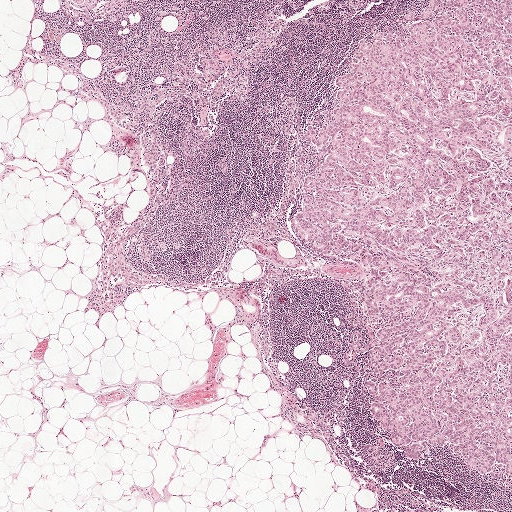
This is a crop of a whole-slide image: an H&E-stained breast-cancer sentinel lymph node section at roughly 2.5× magnification (the crop spans about 2.0 mm).
Question: Is any metastatic breast cancer visible in this crop?
Answer: Yes.
One metastatic tumour region; its boundary, reduced to 24 corners and listed clockwise: (430, 0), (511, 0), (511, 477), (476, 474), (438, 446), (407, 459), (373, 420), (370, 351), (342, 363), (351, 334), (369, 340), (354, 288), (368, 267), (324, 258), (291, 226), (321, 154), (300, 138), (329, 112), (358, 44), (380, 30), (409, 39), (400, 26), (421, 22), (405, 13).
About 30% of the image area is annotated as tumour.

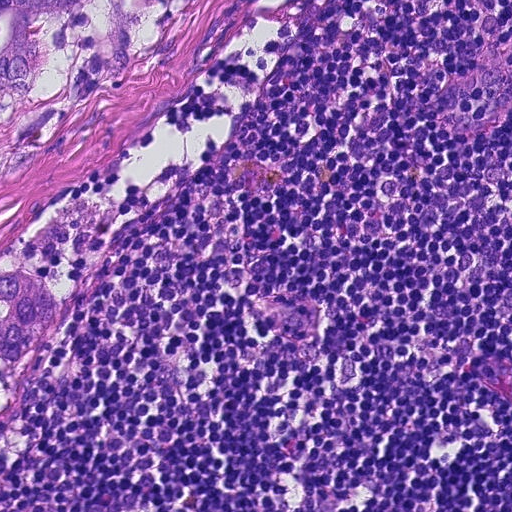
This is a crop of a whole-slide image: an H&E-stained breast-cancer sentinel lymph node section at roughly 20× magnification (the crop spans about 0.23 mm).
Question: Is any metastatic breast cancer visible in this crop?
Answer: Yes.
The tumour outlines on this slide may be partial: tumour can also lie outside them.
The outlined metastatic tumour's edge, as a closed clockwise path of 8 points: (0, 0), (255, 0), (196, 79), (96, 182), (59, 202), (105, 207), (106, 229), (0, 456).
The annotated tumour makes up about 20% of the crop.

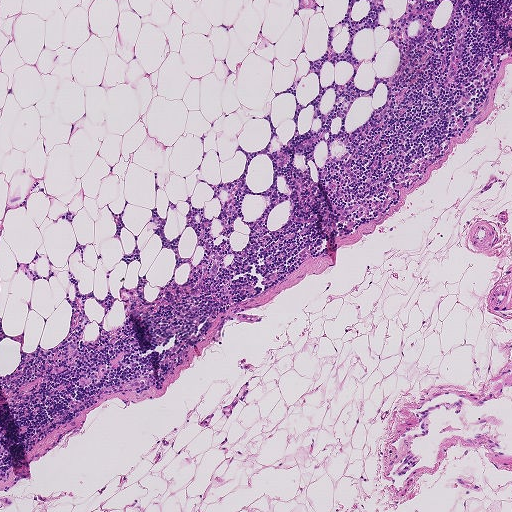
A 0.93-mm field of an H&E-stained sentinel lymph node from a breast-cancer patient (whole-slide image), shown at about 5×.
Question: Is any metastatic breast cancer visible in this crop?
Answer: No: no metastatic tumour is outlined anywhere in this field.

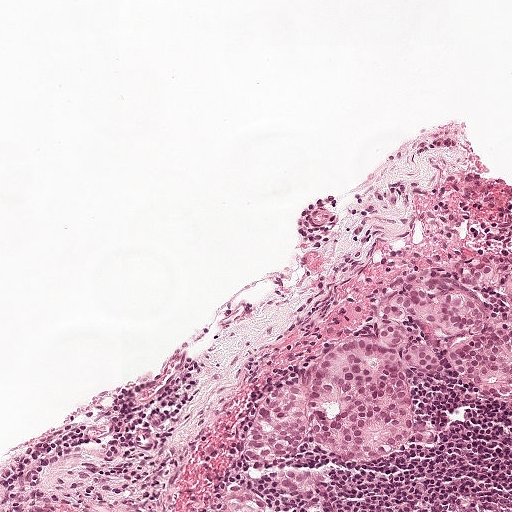
A 0.5-mm field of an H&E-stained sentinel lymph node from a breast-cancer patient (whole-slide image), shown at about 10×.
Question: Is any metastatic breast cancer visible in this crop?
Answer: Yes.
Outlines of two tumour regions, largest first (closed clockwise paths, crop pixels): region 1: (511, 255), (511, 398), (478, 392), (446, 354), (446, 335), (412, 319), (410, 329), (440, 365), (435, 371), (406, 367), (417, 420), (436, 428), (437, 446), (352, 464), (313, 437), (312, 428), (296, 451), (265, 463), (246, 461), (242, 453), (244, 429), (264, 392), (295, 382), (300, 368), (334, 347), (376, 336), (390, 282), (427, 266), (450, 268), (489, 312), (505, 315), (504, 297), (471, 278), (464, 264), (475, 256); region 2: (228, 483), (240, 483), (257, 492), (272, 511), (220, 511).
The annotated tumour makes up about 10% of the crop.